Question: 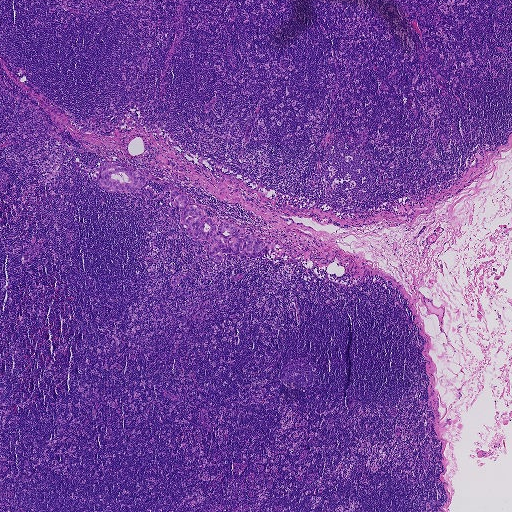
This is a crop of a whole-slide image: an H&E-stained breast-cancer sentinel lymph node section at roughly 2.5× magnification (the crop spans about 1.9 mm).
Roughly what share of this field is metastatic tumour?

Choices:
 (A) about 5% or less
 (B) about 25% to 45%
 (C) about 10% to 20%
 (D) none: no tumour is outlined
 (E) about 50% or more

Answer: (A) about 5% or less
Under 5% of the field is tumour.
Tumour region outline (a closed clockwise path, crop pixels): (116, 161), (125, 168), (139, 172), (186, 194), (188, 203), (200, 206), (205, 216), (213, 219), (218, 227), (222, 222), (231, 221), (237, 229), (240, 228), (239, 237), (247, 233), (265, 240), (268, 244), (268, 253), (255, 258), (222, 252), (223, 259), (214, 261), (205, 250), (208, 241), (194, 240), (182, 225), (168, 187), (146, 177), (143, 189), (138, 191), (110, 191), (98, 184), (100, 163).